H&E-stained section of a sentinel lymph node (breast cancer), from a whole-slide image, viewed at about 2.5×: the field is about 1.9 mm across.
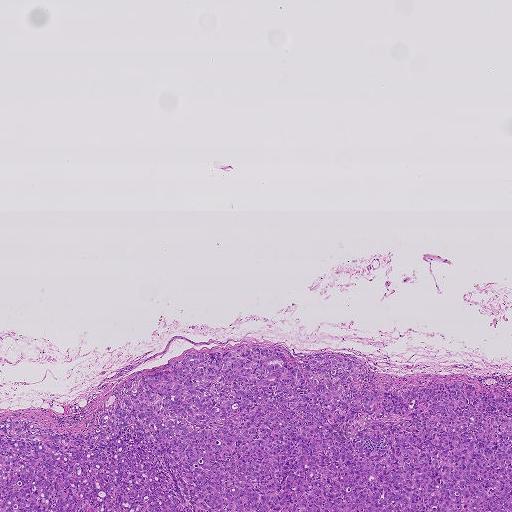
The outlined metastatic tumour's edge, as a closed clockwise path of 23 points: (246, 344), (282, 353), (303, 373), (315, 358), (346, 357), (365, 370), (352, 381), (357, 392), (386, 385), (402, 397), (454, 380), (511, 394), (511, 511), (0, 511), (0, 420), (49, 428), (85, 449), (89, 440), (77, 435), (94, 434), (144, 375), (172, 371), (191, 353).
About 25% of this field is tumour.